Image:
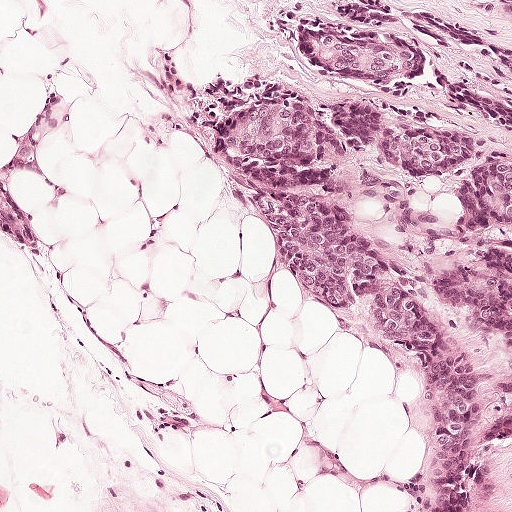
A 0.5-mm field of an H&E-stained sentinel lymph node from a breast-cancer patient (whole-slide image), shown at about 10×.
Question:
Show where the tumour is in this image.
Answer:
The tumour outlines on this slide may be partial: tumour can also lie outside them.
Tumour region outline (a closed clockwise path, crop pixels): (240, 0), (511, 0), (511, 511), (378, 511), (397, 500), (397, 484), (365, 382), (328, 350), (264, 248), (152, 142), (168, 56).
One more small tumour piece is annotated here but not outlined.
The annotated tumour makes up about 50% of the crop.